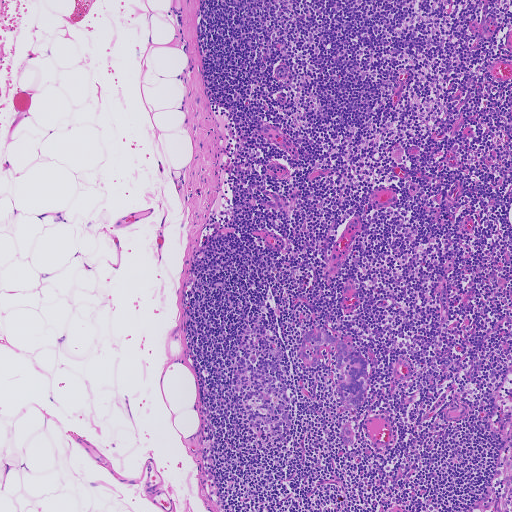
A 0.93-mm field of an H&E-stained sentinel lymph node from a breast-cancer patient (whole-slide image), shown at about 5×.
Outlines of two tumour regions, largest first (closed clockwise paths, crop pixels): region 1: (318, 326), (352, 345), (368, 361), (368, 384), (362, 406), (346, 409), (340, 400), (339, 394), (335, 392), (337, 378), (341, 372), (334, 366), (336, 362), (335, 346), (327, 343), (322, 345), (320, 355), (322, 362), (313, 368), (303, 362), (299, 356), (305, 334); region 2: (345, 424), (348, 424), (355, 433), (355, 442), (353, 445), (344, 442), (340, 439), (339, 432).
Tumour covers under 5% of the frame.